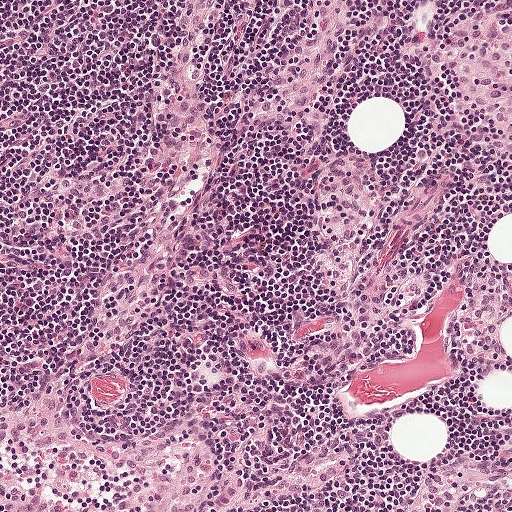
A 0.5-mm field of an H&E-stained sentinel lymph node from a breast-cancer patient (whole-slide image), shown at about 10×.